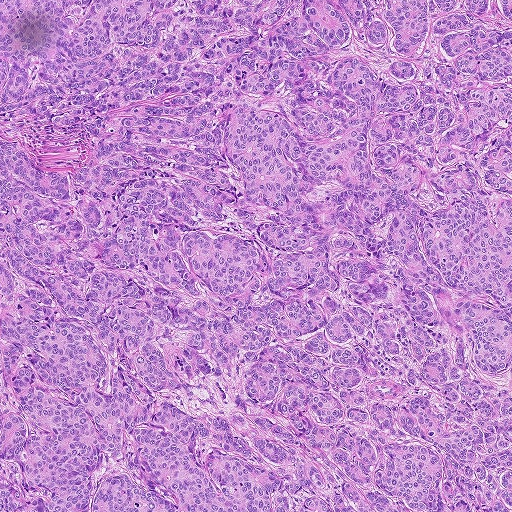
H&E-stained section of a sentinel lymph node (breast cancer), from a whole-slide image, viewed at about 5×: the field is about 0.93 mm across.
Metastatic tumour covers the whole field.
The annotated tumour makes up over 95% of the crop.